Question: 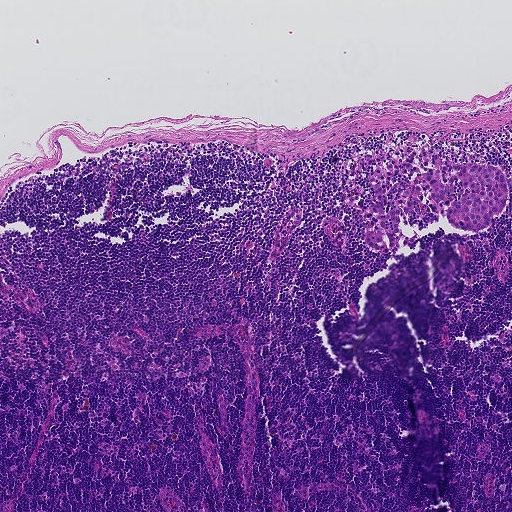
At roughly what magnification is this field shown?

Choices:
 (A) about 10×
 (B) about 40×
 (C) about 20×
 (D) about 5×
 (E) about 2.5×

Answer: (D) about 5×
A 0.93-mm field of an H&E-stained sentinel lymph node from a breast-cancer patient (whole-slide image), shown at about 5×.
Tumour region outline (a closed clockwise path, crop pixels): (437, 156), (446, 166), (502, 169), (505, 204), (489, 226), (478, 233), (448, 222), (442, 214), (399, 215), (404, 235), (416, 236), (411, 248), (388, 252), (369, 247), (364, 236), (375, 196), (372, 184), (382, 188), (386, 213), (412, 180), (403, 166), (433, 166), (431, 157).
Tumour covers about 5% of the frame.
Question: 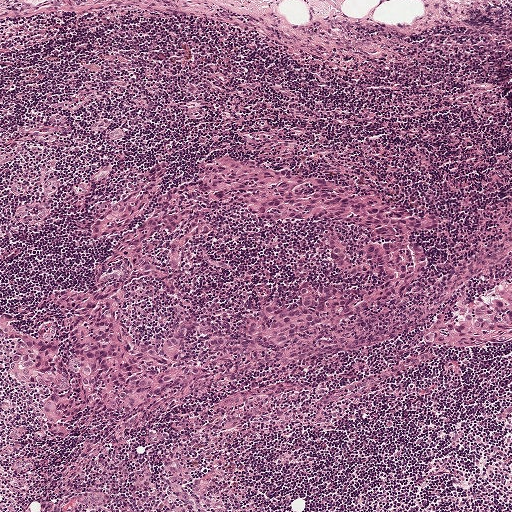
At roughly what magnification is this field shown?

Choices:
 (A) about 5×
 (B) about 2.5×
 (C) about 40×
 (D) about 20×
 (E) about 10×

Answer: (A) about 5×
This is a crop of a whole-slide image: an H&E-stained breast-cancer sentinel lymph node section at roughly 5× magnification (the crop spans about 1 mm).
Boundaries of two metastatic tumour regions, simplified and listed clockwise, largest first: region 1: (219, 143), (355, 185), (433, 215), (434, 225), (418, 225), (425, 272), (384, 304), (187, 389), (87, 413), (56, 440), (34, 408), (42, 390), (3, 372), (0, 314), (28, 334), (44, 294), (88, 284), (105, 244), (87, 228), (160, 163), (162, 189), (182, 184); region 2: (511, 275), (511, 341), (456, 347), (434, 347), (417, 342), (416, 330), (421, 321), (453, 297), (491, 290), (494, 282).
About 30% of this field is tumour.
Question: 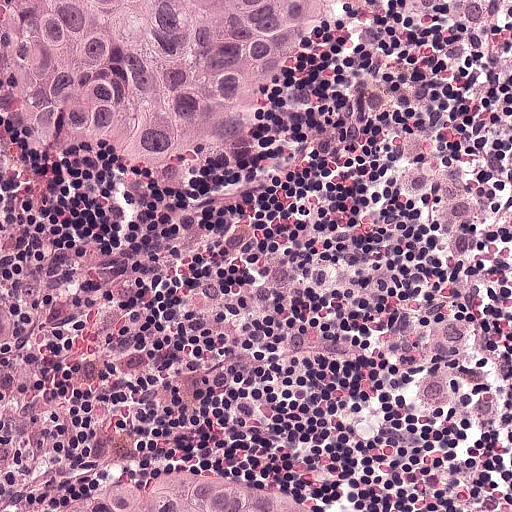
At roughly what magnification is this field shown?

Choices:
 (A) about 10×
 (B) about 20×
 (C) about 5×
 (D) about 40×
 (E) about 2.5×

Answer: (B) about 20×
A 0.25-mm field of an H&E-stained sentinel lymph node from a breast-cancer patient (whole-slide image), shown at about 20×.
Three metastatic tumour regions, each outlined as a closed clockwise path in crop pixels (x, y), largest first: region 1: (0, 0), (361, 0), (354, 50), (262, 170), (222, 202), (202, 209), (0, 204); region 2: (0, 450), (15, 470), (26, 472), (228, 470), (268, 484), (302, 509), (0, 511); region 3: (0, 304), (20, 321), (24, 321), (42, 361), (42, 384), (20, 392), (6, 395), (0, 403).
Tumour covers about 30% of the frame.
Question: 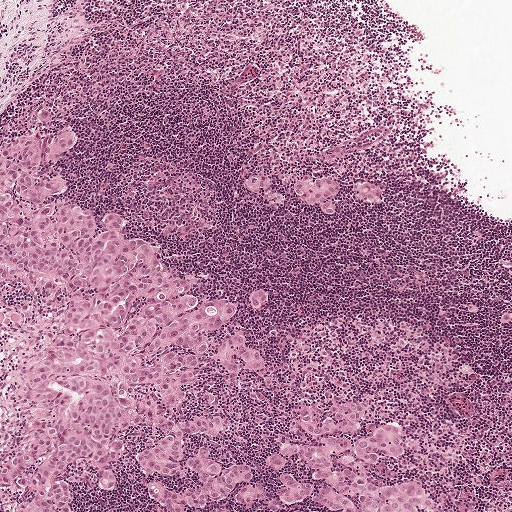
At roughly what magnification is this field shown?

Choices:
 (A) about 40×
 (B) about 20×
 (C) about 10×
 (D) about 5×
 (E) about 2.5×

Answer: (D) about 5×
Lymph node section stained with H&E, from a whole-slide image of a breast-cancer sentinel node. Magnification about 5×, about 1 mm across the frame.
This field holds annotated metastatic tumour.
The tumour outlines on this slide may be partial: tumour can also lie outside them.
Boundaries of seven metastatic tumour regions, simplified and listed clockwise, largest first: region 1: (48, 109), (54, 130), (80, 135), (55, 168), (68, 182), (58, 199), (92, 211), (95, 236), (119, 211), (203, 304), (240, 307), (224, 336), (246, 333), (267, 373), (238, 380), (204, 358), (201, 381), (230, 429), (186, 449), (249, 461), (254, 478), (204, 510), (168, 511), (151, 484), (192, 493), (201, 481), (140, 465), (162, 436), (143, 424), (115, 467), (120, 491), (88, 476), (77, 511), (0, 511), (26, 368), (50, 326), (0, 288), (0, 164); region 2: (369, 402), (369, 418), (348, 435), (353, 442), (371, 440), (382, 425), (402, 426), (409, 453), (402, 458), (382, 455), (370, 474), (376, 483), (414, 481), (425, 487), (437, 509), (337, 511), (304, 498), (282, 511), (271, 511), (286, 474), (319, 486), (327, 484), (313, 475), (303, 457), (294, 457), (280, 469), (269, 462), (269, 455), (281, 451), (286, 443), (320, 445), (302, 423), (302, 406), (313, 407), (314, 420), (321, 424), (337, 415), (343, 404); region 3: (331, 176), (339, 180), (341, 184), (340, 194), (334, 198), (334, 212), (330, 215), (324, 214), (316, 206), (303, 202), (294, 194), (294, 185), (296, 183), (305, 179); region 4: (363, 182), (376, 183), (382, 186), (382, 196), (381, 204), (364, 204), (356, 199), (354, 189), (356, 185); region 5: (263, 482), (265, 487), (265, 499), (249, 503), (244, 502), (238, 498), (240, 489), (249, 483), (254, 485); region 6: (262, 172), (272, 178), (272, 188), (267, 193), (260, 194), (244, 188), (246, 179), (256, 181), (259, 180), (257, 174); region 7: (255, 288), (264, 289), (267, 289), (267, 292), (267, 304), (259, 308), (253, 308), (250, 307), (250, 297), (252, 289).
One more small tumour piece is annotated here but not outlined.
About 25% of the image area is annotated as tumour.